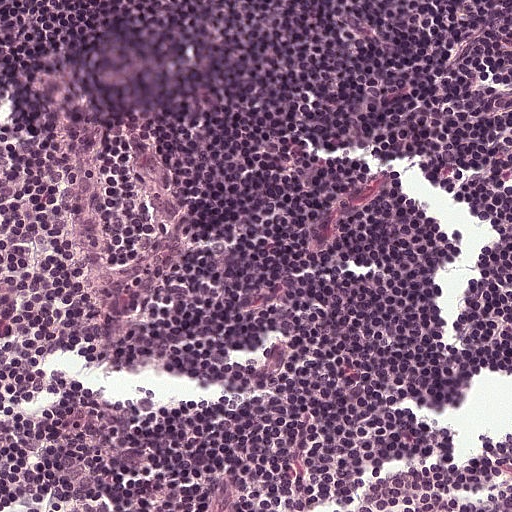
Lymph node section stained with H&E, from a whole-slide image of a breast-cancer sentinel node. Magnification about 20×, about 0.25 mm across the frame.